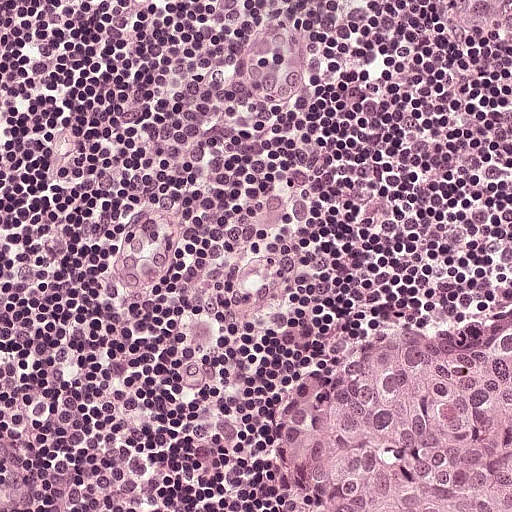
A 0.25-mm field of an H&E-stained sentinel lymph node from a breast-cancer patient (whole-slide image), shown at about 20×.
Metastatic tumour is annotated in this field.
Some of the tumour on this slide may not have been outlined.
Tumour region outline (a closed clockwise path, crop pixels): (511, 315), (511, 511), (291, 511), (282, 462), (303, 402), (326, 373), (374, 346), (476, 330).
The annotated tumour makes up about 15% of the crop.